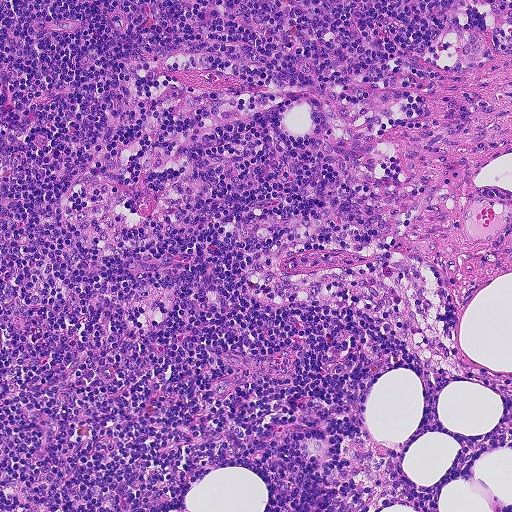
H&E-stained section of a sentinel lymph node (breast cancer), from a whole-slide image, viewed at about 10×: the field is about 0.46 mm across.
Question: Does this lymph node field contain metastatic tumour?
Answer: No. No metastatic tumour is outlined in this field.